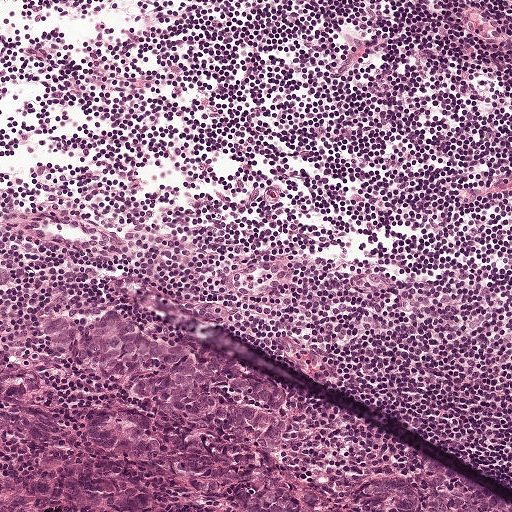
This is a crop of a whole-slide image: an H&E-stained breast-cancer sentinel lymph node section at roughly 10× magnification (the crop spans about 0.5 mm).
Four metastatic tumour regions, each outlined as a closed clockwise path in crop pixels (x, y), largest first: region 1: (65, 310), (89, 320), (112, 312), (152, 334), (188, 340), (266, 375), (292, 404), (288, 443), (281, 451), (266, 451), (214, 440), (126, 402), (105, 383), (55, 358), (42, 330), (49, 316); region 2: (94, 412), (130, 414), (201, 448), (235, 454), (268, 468), (284, 467), (314, 488), (342, 491), (366, 478), (392, 476), (468, 489), (511, 510), (236, 511), (157, 478), (121, 470), (84, 437), (82, 424); region 3: (0, 346), (21, 366), (33, 382), (36, 390), (33, 401), (28, 404), (0, 402); region 4: (4, 268), (7, 268), (8, 269), (11, 269), (12, 273), (12, 280), (12, 281), (11, 283), (0, 287), (0, 269).
Tumour covers about 15% of the frame.